Image:
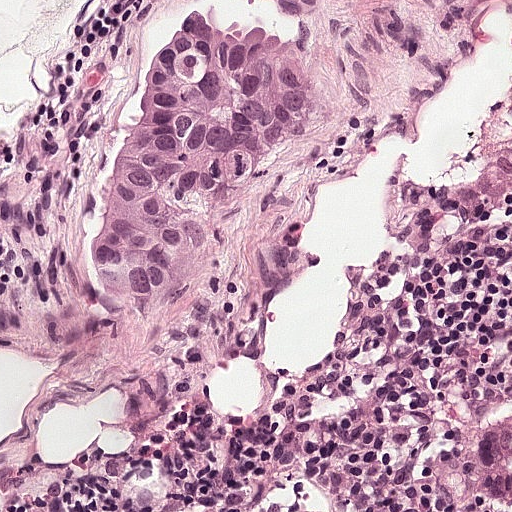
H&E-stained section of a sentinel lymph node (breast cancer), from a whole-slide image, viewed at about 20×: the field is about 0.25 mm across.
Question:
Where is the metastatic tumour in this field? Give each region's outline as (x, y) pixel points.
Answer:
Tumour region outline (a closed clockwise path, crop pixels): (174, 0), (331, 0), (336, 90), (316, 143), (236, 206), (196, 286), (166, 292), (158, 309), (118, 308), (94, 297), (92, 269), (110, 171).
About 20% of this field is tumour.